Lymph node section stained with H&E, from a whole-slide image of a breast-cancer sentinel node. Magnification about 5×, about 1 mm across the frame.
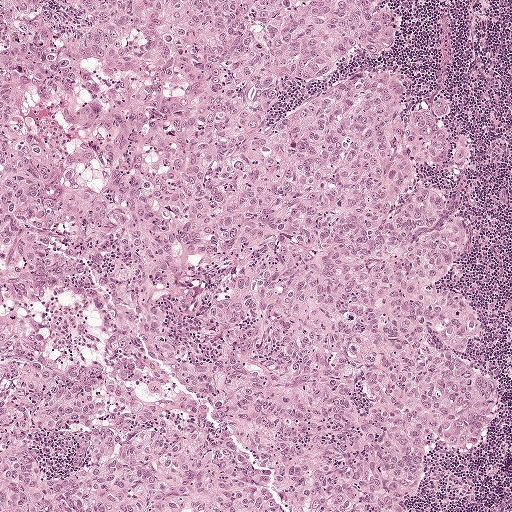
The outlined metastatic tumour's edge, as a closed clockwise path of 23 points: (0, 0), (394, 13), (386, 54), (288, 82), (268, 126), (396, 70), (402, 122), (444, 102), (444, 152), (466, 150), (464, 168), (421, 165), (413, 184), (466, 236), (432, 286), (477, 313), (456, 358), (495, 381), (495, 410), (469, 450), (429, 442), (408, 511), (0, 511).
About 85% of the image area is annotated as tumour.